Question: 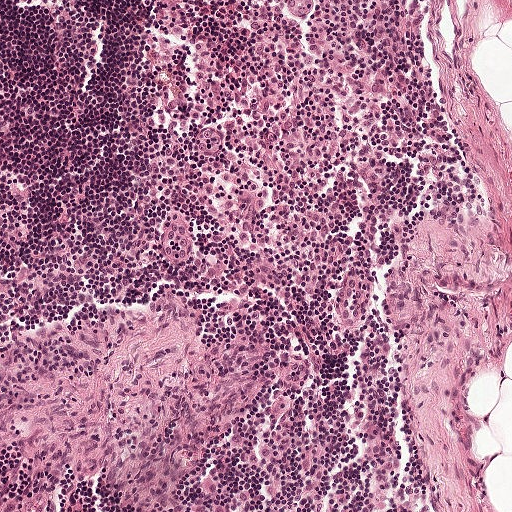
A 0.5-mm field of an H&E-stained sentinel lymph node from a breast-cancer patient (whole-slide image), shown at about 10×.
About how much of this crop is taken up by metastatic carcinoma?

Choices:
 (A) none: no tumour is outlined
 (B) about 50% or more
 (C) about 25% to 45%
 (D) about 10% to 20%
 (E) about 5% or less

Answer: (A) none: no tumour is outlined
No metastatic tumour is outlined in this field.